Image:
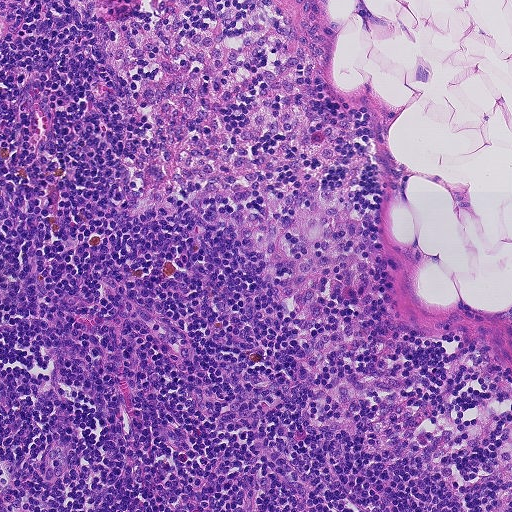
This is a crop of a whole-slide image: an H&E-stained breast-cancer sentinel lymph node section at roughly 10× magnification (the crop spans about 0.46 mm).
Question:
Is any metastatic breast cancer visible in this crop?
Answer:
No, this field holds no outlined metastasis.